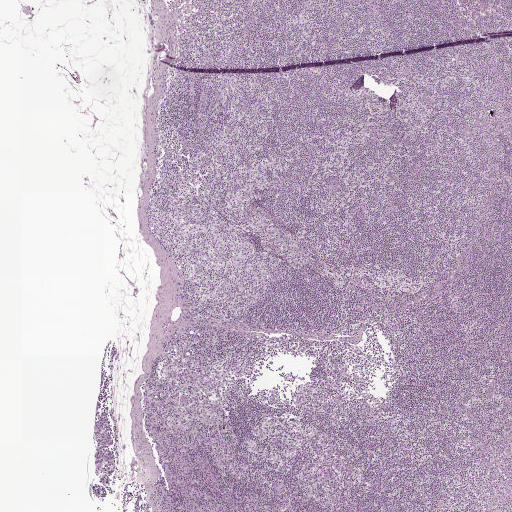
Lymph node section stained with H&E, from a whole-slide image of a breast-cancer sentinel node. Magnification about 2.5×, about 2.0 mm across the frame.
One metastatic tumour region; its boundary, reduced to 14 corners and listed clockwise: (102, 412), (107, 415), (113, 438), (113, 443), (109, 446), (114, 462), (114, 467), (103, 485), (95, 469), (93, 457), (96, 446), (93, 423), (98, 421), (97, 415).
Under 5% of the image area is annotated as tumour.